Lymph node section stained with H&E, from a whole-slide image of a breast-cancer sentinel node. Magnification about 10×, about 0.5 mm across the frame.
Question: 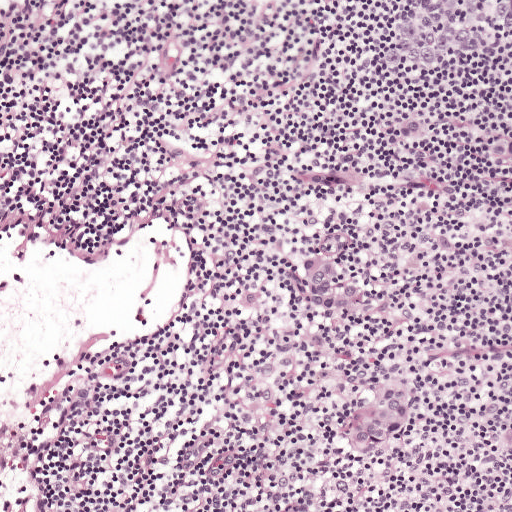
Estimate the proportion of this field that is metastatic tumour.

Choices:
 (A) none: no tumour is outlined
 (B) about 25% to 45%
 (C) about 10% to 20%
 (D) about 5% or less
 (E) about 50% or more

Answer: (D) about 5% or less
About 5% of the field is tumour.
Four metastatic tumour regions, each outlined as a closed clockwise path in crop pixels (x, y), largest first: region 1: (332, 227), (356, 236), (358, 270), (382, 292), (402, 286), (402, 311), (380, 323), (355, 326), (323, 323), (304, 307), (294, 281), (296, 258), (307, 238); region 2: (392, 369), (416, 380), (427, 408), (409, 428), (383, 448), (354, 454), (329, 438), (332, 414), (350, 393), (368, 376); region 3: (511, 132), (511, 176), (491, 174), (468, 158), (480, 137); region 4: (422, 116), (442, 125), (427, 143), (404, 146), (397, 123).